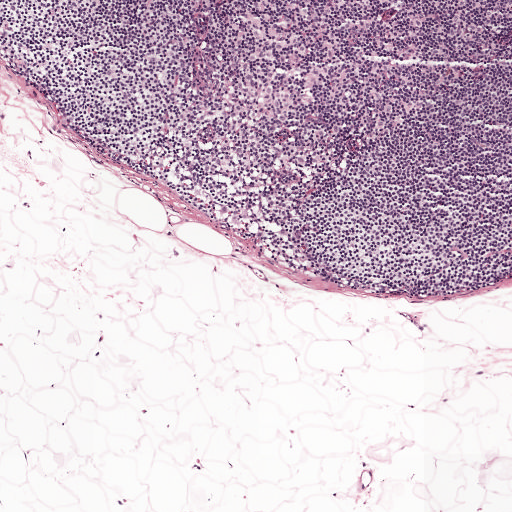
A 1-mm field of an H&E-stained sentinel lymph node from a breast-cancer patient (whole-slide image), shown at about 5×.